Image:
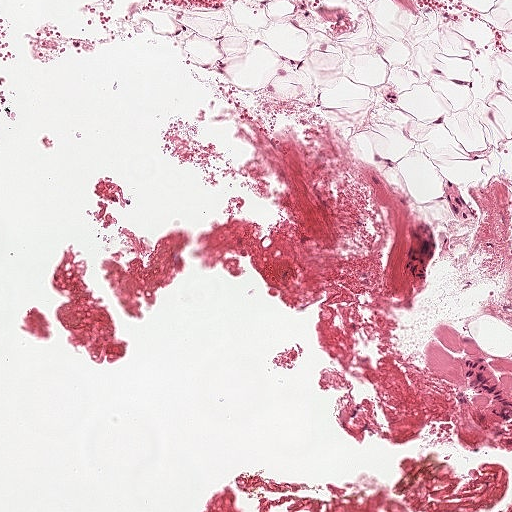
A 0.5-mm field of an H&E-stained sentinel lymph node from a breast-cancer patient (whole-slide image), shown at about 10×.
Question:
Is any metastatic breast cancer visible in this crop?
Answer:
No: no metastatic tumour is outlined anywhere in this field.